Image:
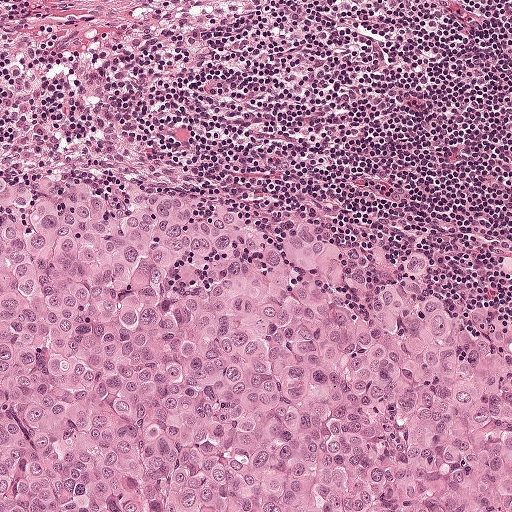
H&E-stained section of a sentinel lymph node (breast cancer), from a whole-slide image, viewed at about 10×: the field is about 0.5 mm across.
Question:
Describe where the metastatic carcinoma lies in this crop.
Answer:
Tumour region outline (a closed clockwise path, crop pixels): (54, 138), (132, 138), (511, 318), (511, 511), (0, 511), (0, 160).
The annotated tumour makes up about 60% of the crop.